Lymph node section stained with H&E, from a whole-slide image of a breast-cancer sentinel node. Magnification about 20×, about 0.23 mm across the frame.
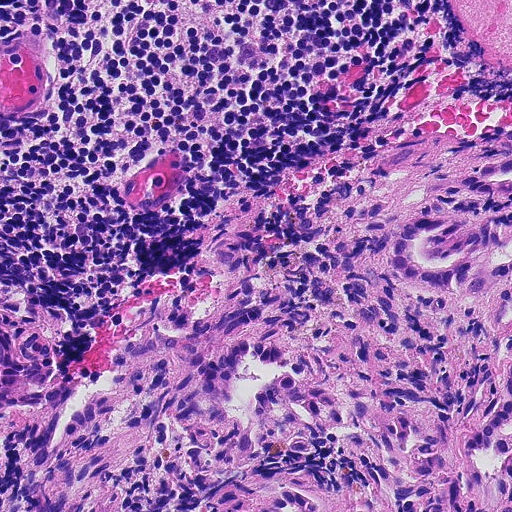
Outlines of two tumour regions, largest first (closed clockwise paths, crop pixels): region 1: (425, 141), (511, 147), (511, 172), (497, 177), (511, 177), (511, 511), (32, 504), (32, 460), (12, 450), (15, 428), (78, 408), (127, 338), (170, 326), (178, 305), (224, 302), (204, 240), (220, 224), (266, 234), (256, 294), (318, 314), (344, 280), (298, 231), (298, 208); region 2: (0, 336), (77, 379), (71, 406), (14, 409), (0, 415).
About 50% of the image area is annotated as tumour.